Image:
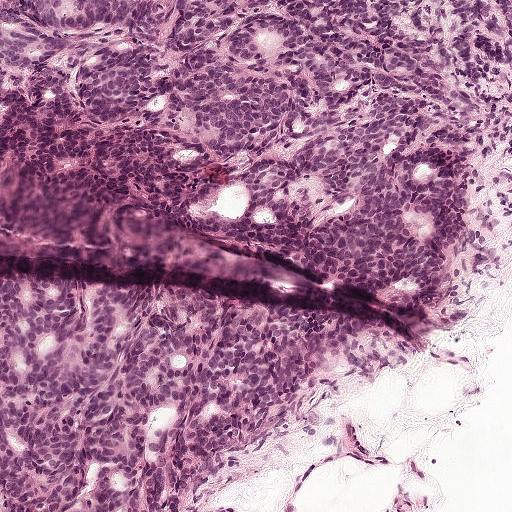
A 0.5-mm field of an H&E-stained sentinel lymph node from a breast-cancer patient (whole-slide image), shown at about 10×.
Question:
Is any metastatic breast cancer visible in this crop?
Answer:
Yes.
Boundaries of two metastatic tumour regions, simplified and listed clockwise, largest first: region 1: (0, 0), (511, 0), (511, 51), (495, 70), (479, 146), (424, 289), (238, 246), (4, 142); region 2: (0, 266), (252, 297), (340, 321), (338, 342), (298, 404), (166, 507), (0, 511).
About 65% of this field is tumour.

Image:
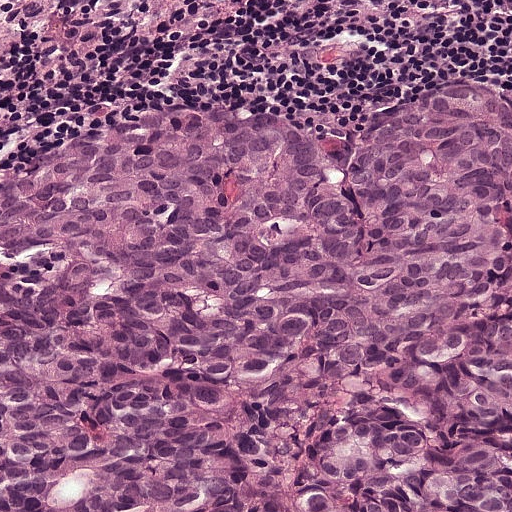
Lymph node section stained with H&E, from a whole-slide image of a breast-cancer sentinel node. Magnification about 20×, about 0.25 mm across the frame.
Question:
Is any metastatic breast cancer visible in this crop?
Answer:
Yes.
Tumour region outline (a closed clockwise path, crop pixels): (473, 76), (511, 85), (511, 511), (0, 511), (0, 178), (77, 134), (170, 99), (214, 98), (304, 128), (342, 168), (370, 132).
About 75% of this field is tumour.

Image:
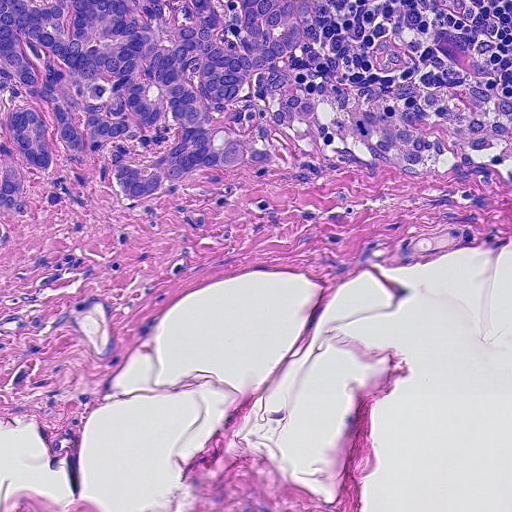
This is a crop of a whole-slide image: an H&E-stained breast-cancer sentinel lymph node section at roughly 20× magnification (the crop spans about 0.23 mm).
Question:
Is any metastatic breast cancer visible in this crop?
Answer:
Yes.
Metastatic tumour outline, simplified to 14 points and listed clockwise in crop pixels (x, y): (0, 0), (335, 4), (330, 22), (252, 74), (232, 108), (244, 164), (202, 168), (126, 200), (111, 187), (94, 188), (86, 226), (72, 238), (51, 209), (0, 256).
The annotated tumour makes up about 20% of the crop.

Image:
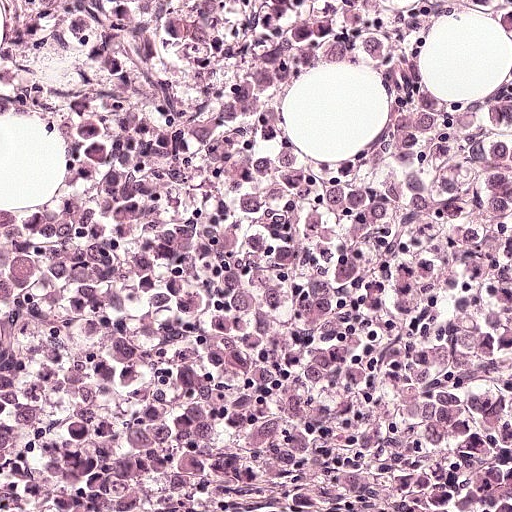
A 0.25-mm field of an H&E-stained sentinel lymph node from a breast-cancer patient (whole-slide image), shown at about 20×.
Question:
Is any metastatic breast cancer visible in this crop?
Answer:
Yes.
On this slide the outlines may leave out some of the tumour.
The outlined metastatic tumour's edge, as a closed clockwise path of 7 points: (511, 40), (511, 511), (0, 511), (0, 249), (84, 201), (282, 128), (442, 128).
The annotated tumour makes up about 70% of the crop.